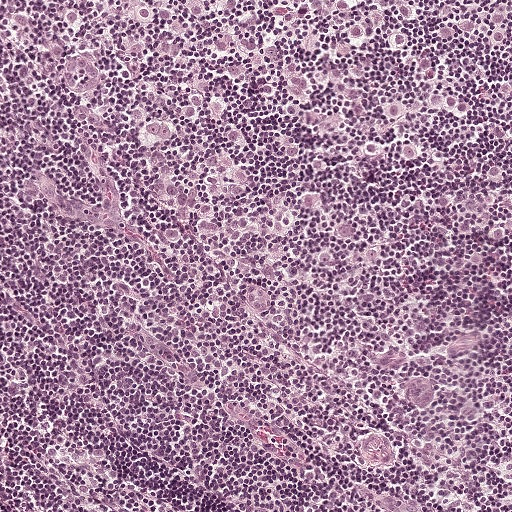
This is a crop of a whole-slide image: an H&E-stained breast-cancer sentinel lymph node section at roughly 10× magnification (the crop spans about 0.5 mm).
Question: Is there metastatic carcinoma in this field?
Answer: Yes.
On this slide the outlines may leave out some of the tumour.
Tumour region outline (a closed clockwise path, crop pixels): (0, 0), (511, 0), (511, 263), (420, 279), (339, 320), (280, 286), (173, 279), (136, 226), (103, 79), (69, 56), (28, 62), (1, 49).
The annotated tumour makes up about 45% of the crop.